H&E-stained section of a sentinel lymph node (breast cancer), from a whole-slide image, viewed at about 5×: the field is about 0.93 mm across.
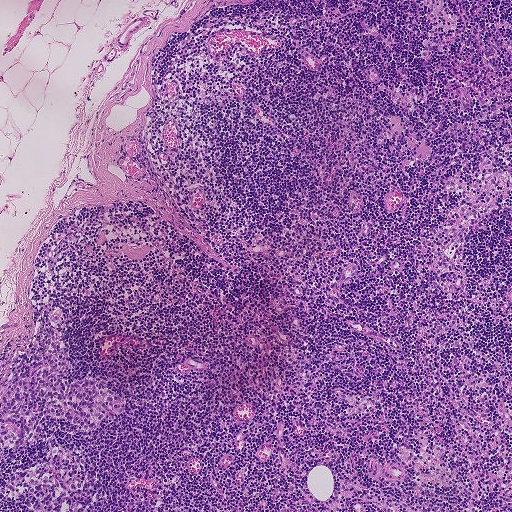
Question: Does this lymph node field contain metastatic tumour?
Answer: Yes.
Tumour region outline (a closed clockwise path, crop pixels): (52, 327), (71, 346), (68, 356), (79, 361), (63, 378), (68, 382), (90, 376), (105, 380), (126, 400), (124, 411), (118, 420), (103, 418), (84, 432), (64, 418), (45, 416), (35, 443), (16, 450), (0, 447), (2, 396), (15, 381), (44, 364), (33, 355).
About 5% of the image area is annotated as tumour.